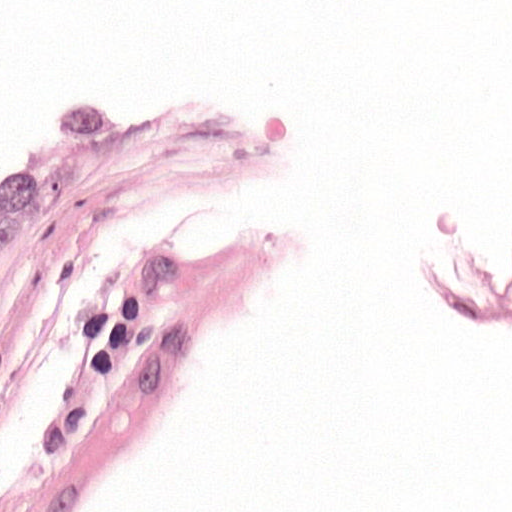
H&E-stained section of a sentinel lymph node (breast cancer), from a whole-slide image, viewed at about 40×: the field is about 0.12 mm across.
Two metastatic tumour regions, each outlined as a closed clockwise path in crop pixels (x, y), largest first: region 1: (172, 77), (134, 158), (49, 133), (89, 80); region 2: (2, 155), (54, 190), (0, 234), (0, 156).
Tumour covers about 5% of the frame.